Question: 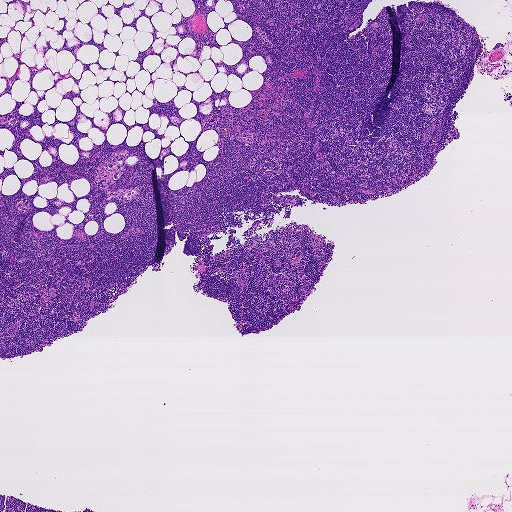
Lymph node section stained with H&E, from a whole-slide image of a breast-cancer sentinel node. Magnification about 2.5×, about 1.9 mm across the frame.
What fraction of the image area is metastatic tumour?

Choices:
 (A) about 25% to 45%
 (B) about 10% to 20%
 (C) about 5% or less
 (D) about 50% or more
 (E) none: no tumour is outlined

Answer: (E) none: no tumour is outlined
No metastatic tumour is outlined in this field.